This is a crop of a whole-slide image: an H&E-stained breast-cancer sentinel lymph node section at roughly 10× magnification (the crop spans about 0.46 mm).
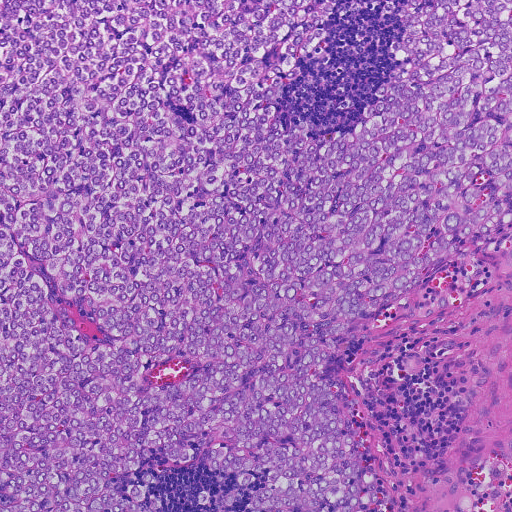
One metastatic tumour region; its boundary, reduced to 9 corners and listed clockwise: (0, 0), (511, 0), (511, 265), (504, 242), (459, 252), (328, 357), (325, 371), (386, 506), (0, 511).
Tumour covers about 85% of the frame.